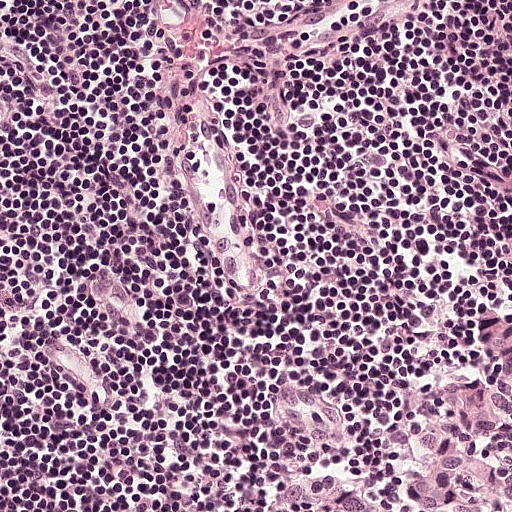
Lymph node section stained with H&E, from a whole-slide image of a breast-cancer sentinel node. Magnification about 20×, about 0.25 mm across the frame.
Question: Where is the metastatic tumour in this field?
Answer: Outlines of two tumour regions, largest first (closed clockwise paths, crop pixels): region 1: (510, 358), (511, 511), (424, 511), (418, 508), (417, 490), (428, 466), (424, 447), (434, 428), (434, 419), (428, 405), (438, 382), (468, 363); region 2: (289, 482), (347, 482), (376, 494), (381, 502), (386, 504), (389, 511), (300, 511), (288, 508), (281, 502), (286, 490), (286, 483).
About 5% of the image area is annotated as tumour.